H&E-stained section of a sentinel lymph node (breast cancer), from a whole-slide image, viewed at about 10×: the field is about 0.46 mm across.
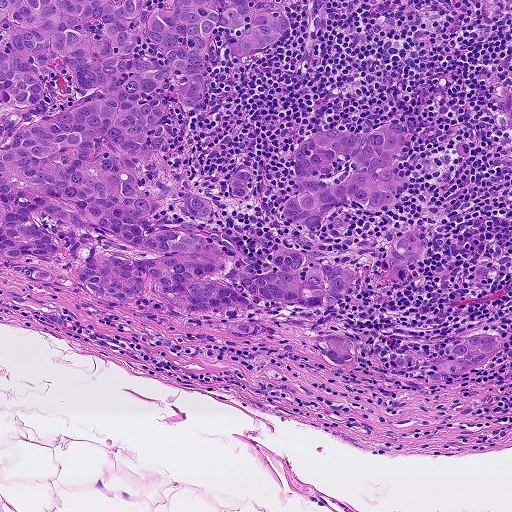
Outlines of four tumour regions, largest first (closed clockwise paths, crop pixels): region 1: (0, 0), (275, 0), (297, 17), (289, 38), (238, 62), (224, 49), (238, 29), (219, 29), (204, 108), (174, 103), (172, 144), (140, 164), (142, 186), (175, 219), (208, 192), (252, 273), (270, 275), (260, 254), (275, 236), (309, 252), (280, 221), (302, 139), (414, 118), (408, 184), (374, 213), (334, 207), (310, 246), (348, 266), (407, 229), (428, 234), (419, 257), (373, 265), (335, 309), (102, 298), (0, 261); region 2: (488, 331), (511, 337), (511, 341), (502, 341), (488, 361), (468, 372), (446, 377), (429, 362), (444, 350), (466, 339); region 3: (348, 334), (357, 350), (354, 362), (338, 364), (330, 362), (322, 348), (323, 336); region 4: (511, 100), (511, 124), (499, 125).
About 30% of the image area is annotated as tumour.